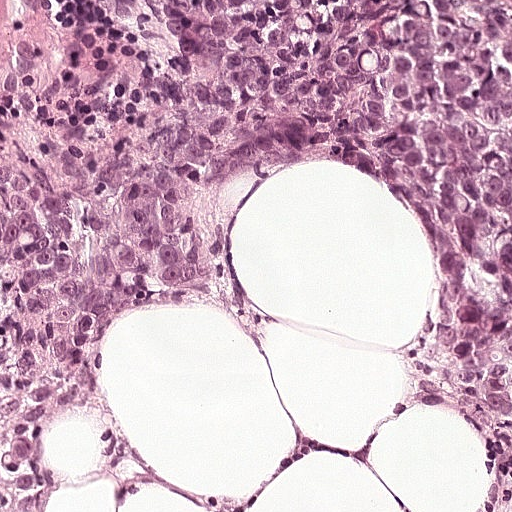
H&E-stained section of a sentinel lymph node (breast cancer), from a whole-slide image, viewed at about 20×: the field is about 0.25 mm across.
This field holds annotated metastatic tumour.
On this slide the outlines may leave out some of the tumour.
Metastatic tumour outline, simplified to 23 points and listed clockwise in crop pixels (x, y): (511, 0), (511, 471), (506, 440), (477, 422), (432, 404), (396, 406), (408, 379), (385, 358), (432, 297), (426, 228), (401, 200), (337, 164), (244, 174), (221, 226), (226, 288), (206, 308), (138, 304), (92, 329), (0, 326), (0, 64), (56, 52), (56, 29), (37, 3).
About 55% of the image area is annotated as tumour.